H&E-stained section of a sentinel lymph node (breast cancer), from a whole-slide image, viewed at about 2.5×: the field is about 2.0 mm across.
Image:
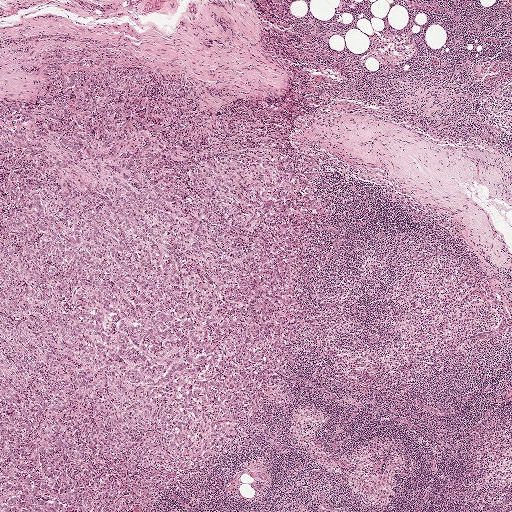
Question:
Is any metastatic breast cancer visible in this crop?
Answer:
Yes.
Tumour region outline (a closed clockwise path, crop pixels): (100, 54), (263, 120), (334, 169), (351, 249), (329, 287), (308, 377), (254, 458), (174, 511), (0, 511), (0, 68).
The annotated tumour makes up about 50% of the crop.